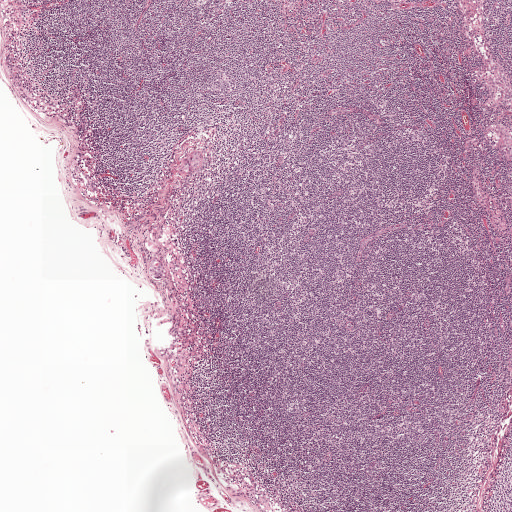
H&E-stained section of a sentinel lymph node (breast cancer), from a whole-slide image, viewed at about 2.5×: the field is about 2.0 mm across.
Boundaries of two metastatic tumour regions, simplified and listed clockwise, largest first: region 1: (154, 258), (166, 262), (168, 272), (163, 280), (154, 281), (147, 275), (148, 265); region 2: (198, 150), (202, 152), (202, 164), (198, 169), (188, 173), (183, 173), (178, 170), (185, 158).
Under 5% of this field is tumour.